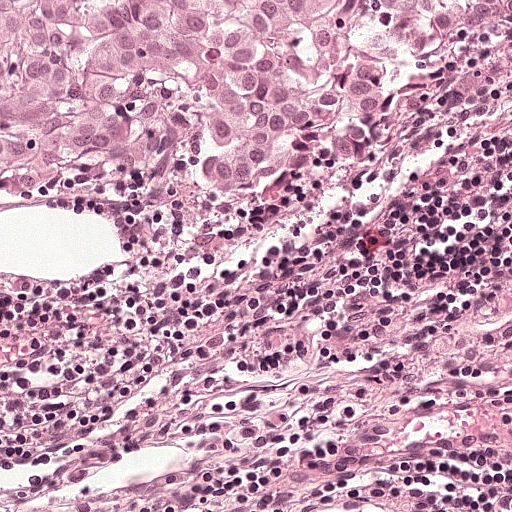
This is a crop of a whole-slide image: an H&E-stained breast-cancer sentinel lymph node section at roughly 20× magnification (the crop spans about 0.25 mm).
This field holds annotated metastatic tumour.
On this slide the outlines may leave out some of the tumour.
The outlined metastatic tumour's edge, as a closed clockwise path of 12 points: (0, 0), (511, 0), (511, 28), (383, 66), (374, 112), (349, 139), (291, 136), (252, 186), (203, 194), (149, 173), (102, 196), (2, 186).
About 25% of the image area is annotated as tumour.